Lymph node section stained with H&E, from a whole-slide image of a breast-cancer sentinel node. Magnification about 10×, about 0.46 mm across the frame.
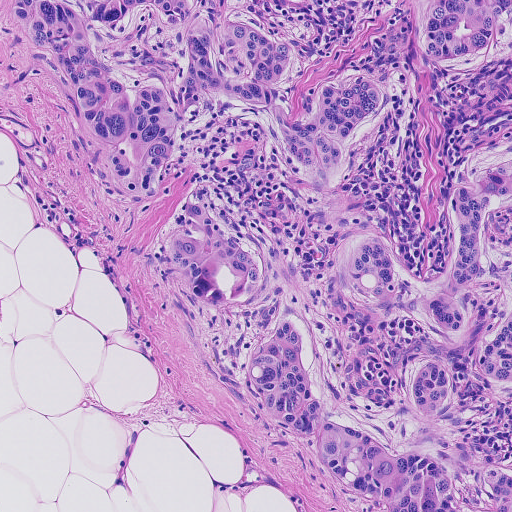
Metastatic tumour outline, simplified to 23 points and listed clockwise in crop pixels (x, y): (16, 0), (511, 0), (511, 386), (466, 377), (455, 418), (500, 461), (511, 511), (385, 511), (261, 414), (245, 366), (284, 305), (269, 286), (229, 314), (206, 303), (169, 242), (191, 199), (305, 276), (328, 272), (341, 223), (220, 103), (184, 118), (157, 194), (120, 186).
About 55% of this field is tumour.